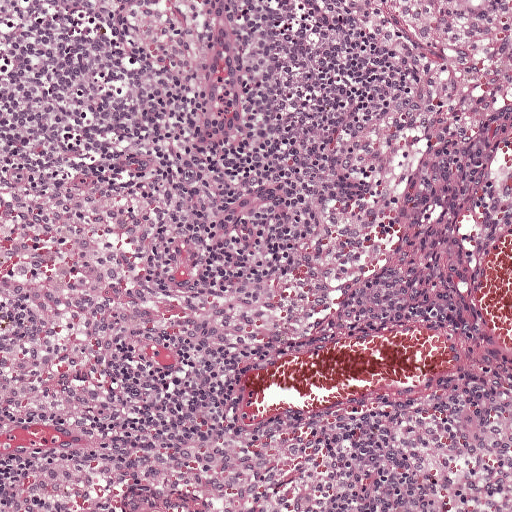
A 0.5-mm field of an H&E-stained sentinel lymph node from a breast-cancer patient (whole-slide image), shown at about 10×.